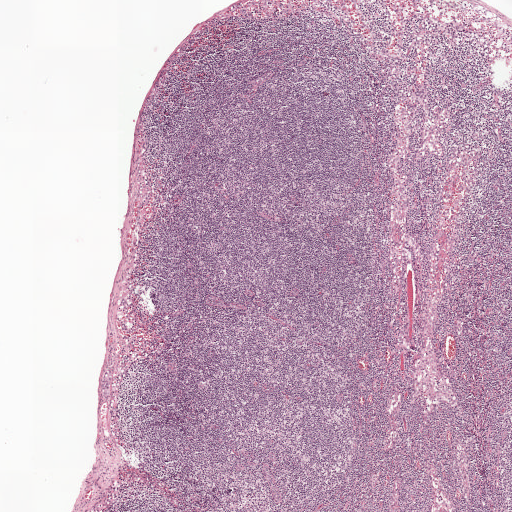
H&E-stained section of a sentinel lymph node (breast cancer), from a whole-slide image, viewed at about 2.5×: the field is about 2.0 mm across.
The outlined metastatic tumour's edge, as a closed clockwise path of 9 points: (109, 369), (111, 372), (112, 384), (110, 397), (106, 400), (103, 398), (101, 392), (102, 379), (104, 373).
Under 5% of the image area is annotated as tumour.